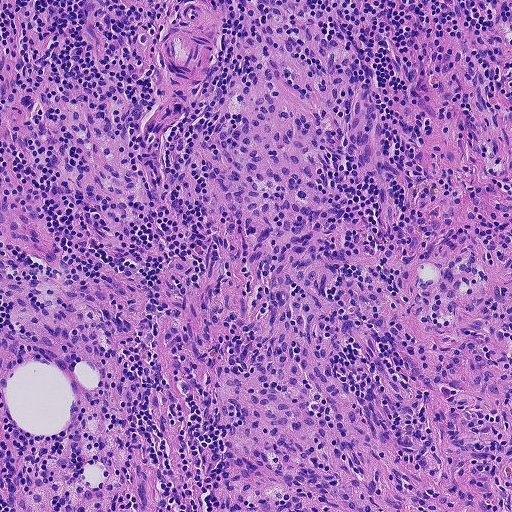
A 0.46-mm field of an H&E-stained sentinel lymph node from a breast-cancer patient (whole-slide image), shown at about 10×.
Question: Is there metastatic carcinoma in this field?
Answer: No: no metastatic tumour is outlined anywhere in this field.